Image:
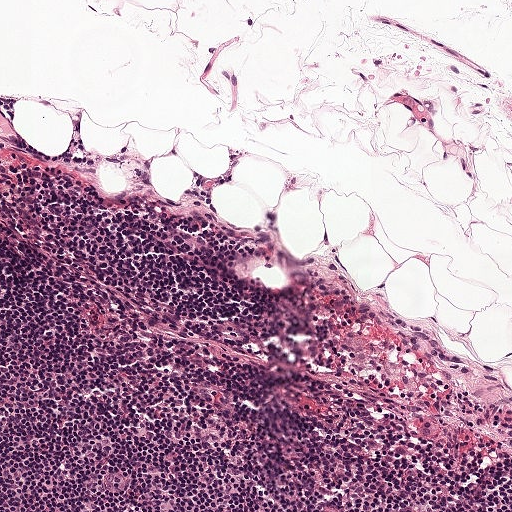
H&E-stained section of a sentinel lymph node (breast cancer), from a whole-slide image, viewed at about 10×: the field is about 0.5 mm across.
Question:
Is any metastatic breast cancer visible in this crop?
Answer:
No: no metastatic tumour is outlined anywhere in this field.